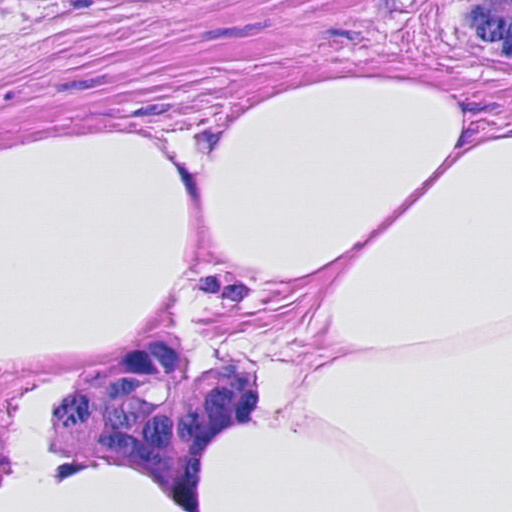
H&E-stained section of a sentinel lymph node (breast cancer), from a whole-slide image, viewed at about 40×: the field is about 0.12 mm across.
Question: Outline the metastatic carcinoma in this image, as closed paths of (x, y) pixel coordinates.
Answer: Boundaries of three metastatic tumour regions, simplified and listed clockwise, largest first: region 1: (164, 328), (200, 352), (198, 366), (242, 357), (269, 394), (248, 432), (210, 451), (201, 511), (179, 511), (150, 480), (68, 463), (51, 435), (48, 392), (120, 344); region 2: (0, 0), (255, 0), (194, 25), (0, 106); region 3: (452, 0), (511, 0), (511, 65), (476, 55), (444, 22).
About 15% of this field is tumour.